H&E-stained section of a sentinel lymph node (breast cancer), from a whole-slide image, viewed at about 20×: the field is about 0.25 mm across.
Image:
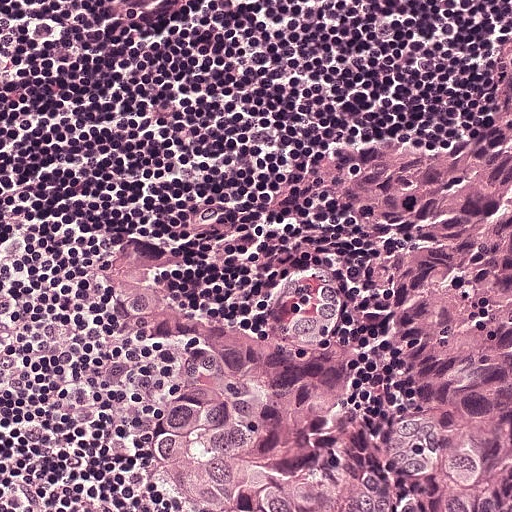
Question:
Trace the edge of each tumour region in this crop, as (x, y) pixel points.
Answer:
Metastatic tumour outline, simplified to 17 points and listed clockwise in crop pixels (x, y): (510, 23), (511, 511), (208, 511), (137, 486), (124, 448), (143, 357), (129, 329), (76, 306), (90, 243), (128, 240), (143, 251), (154, 288), (228, 320), (288, 166), (366, 134), (470, 122), (481, 51).
The annotated tumour makes up about 50% of the crop.